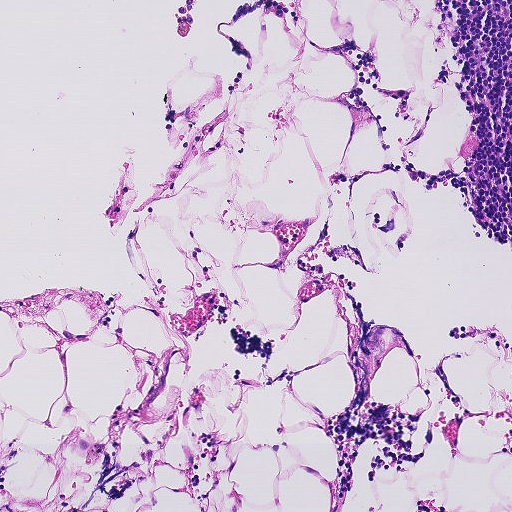
A 0.46-mm field of an H&E-stained sentinel lymph node from a breast-cancer patient (whole-slide image), shown at about 10×.
Question: Does this lymph node field contain metastatic tumour?
Answer: No, this field holds no outlined metastasis.